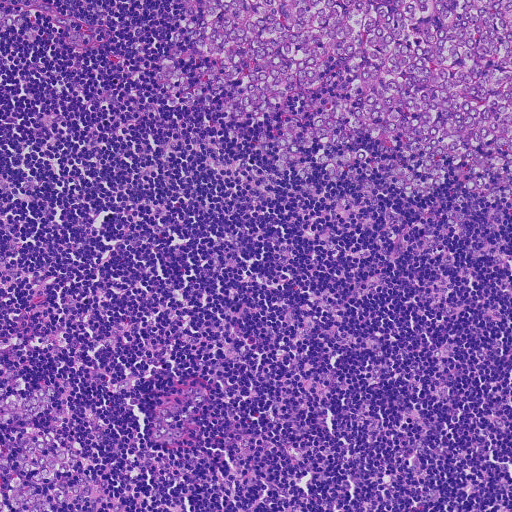
A 0.46-mm field of an H&E-stained sentinel lymph node from a breast-cancer patient (whole-slide image), shown at about 10×.
Outlines of three tumour regions, largest first (closed clockwise paths, crop pixels): region 1: (182, 0), (511, 0), (511, 196), (478, 196), (453, 228), (440, 219), (464, 182), (448, 157), (442, 186), (416, 199), (373, 164), (333, 178), (289, 176), (258, 146), (342, 88), (345, 65), (248, 122), (233, 120), (228, 91), (214, 85), (176, 105), (154, 84), (154, 70); region 2: (22, 434), (50, 434), (63, 440), (73, 451), (91, 474), (92, 490), (79, 498), (55, 506), (54, 511), (0, 511), (0, 442); region 3: (0, 364), (28, 377), (31, 391), (44, 385), (54, 386), (57, 399), (49, 410), (27, 424), (12, 421), (0, 425).
Tumour covers about 25% of the frame.